This is a crop of a whole-slide image: an H&E-stained breast-cancer sentinel lymph node section at roughly 2.5× magnification (the crop spans about 2.0 mm).
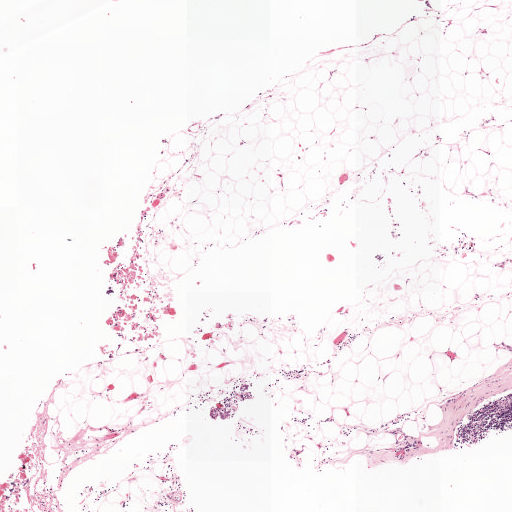
Question: Which parts of this field are metastatic tumour?
Answer: Metastatic tumour outline, simplified to 7 points and listed clockwise in crop pixels (x, y): (244, 382), (255, 383), (258, 397), (237, 416), (225, 422), (210, 422), (206, 409).
Under 5% of the image area is annotated as tumour.